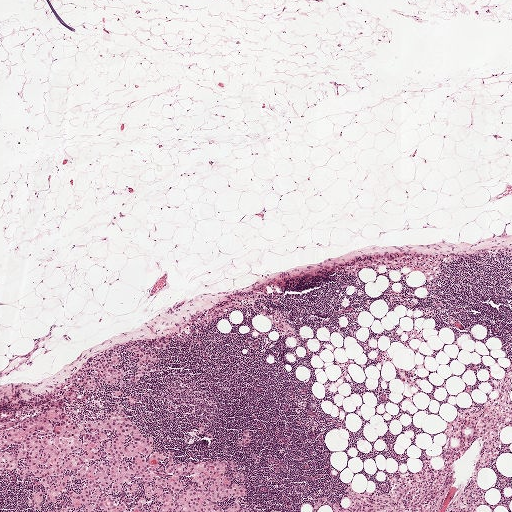
A 2.0-mm field of an H&E-stained sentinel lymph node from a breast-cancer patient (whole-slide image), shown at about 2.5×.
Question: Describe where the metastatic carcinoma lies in this crop.
Answer: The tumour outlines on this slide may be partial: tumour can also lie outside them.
Outlines of six tumour regions, largest first (closed clockwise paths, crop pixels): region 1: (89, 375), (105, 392), (79, 389), (65, 408), (77, 423), (121, 404), (152, 436), (151, 454), (173, 449), (175, 463), (235, 460), (246, 491), (240, 511), (42, 511), (48, 506), (27, 501), (42, 483), (0, 469), (0, 417), (30, 417); region 2: (136, 344), (153, 350), (159, 359), (158, 363), (154, 363), (153, 365), (159, 369), (158, 373), (151, 371), (149, 375), (144, 375), (133, 385), (128, 381), (137, 369), (137, 360), (129, 360), (135, 352), (130, 353), (128, 350), (129, 347); region 3: (112, 353), (120, 353), (121, 363), (112, 367), (114, 369), (121, 368), (126, 373), (122, 380), (126, 385), (121, 387), (119, 385), (120, 380), (113, 386), (105, 383), (104, 380), (102, 383), (99, 383), (98, 381), (99, 378), (102, 378), (101, 371), (92, 364), (100, 360), (99, 357), (103, 355), (105, 357), (110, 357); region 4: (246, 429), (248, 430), (250, 437), (250, 444), (246, 446), (240, 446), (234, 444), (236, 440), (241, 438), (242, 433), (244, 430); region 5: (164, 340), (167, 341), (169, 344), (169, 348), (159, 350), (151, 346), (152, 343), (157, 341), (161, 341); region 6: (134, 394), (139, 397), (140, 402), (136, 405), (131, 405), (127, 403), (125, 399), (128, 396).
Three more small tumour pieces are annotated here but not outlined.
The annotated tumour makes up about 10% of the crop.